H&E-stained section of a sentinel lymph node (breast cancer), from a whole-slide image, viewed at about 2.5×: the field is about 2.0 mm across.
Image:
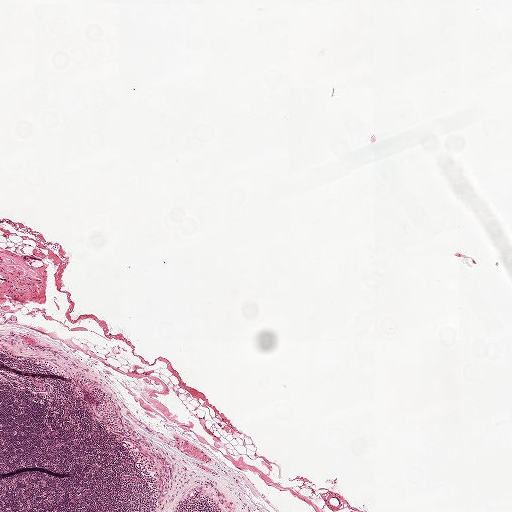
Question:
Trace the edge of each tumour region in this crop, as (x, y) pixel points.
Answer:
Metastatic tumour outline, simplified to 12 points and listed clockwise in crop pixels (x, y): (79, 373), (84, 375), (116, 403), (124, 422), (125, 434), (124, 437), (112, 434), (103, 420), (98, 416), (92, 395), (82, 386), (76, 374).
Tumour covers under 5% of the frame.